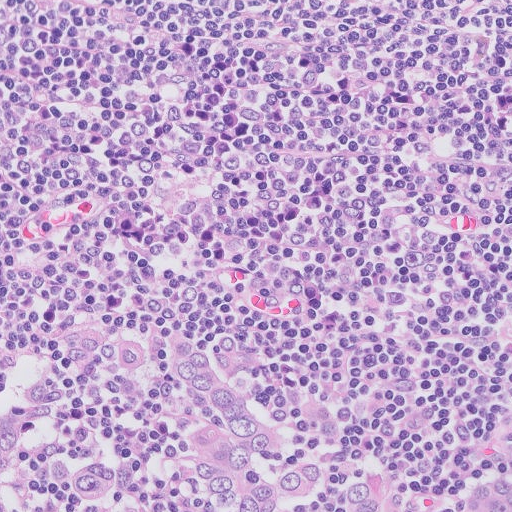
H&E-stained section of a sentinel lymph node (breast cancer), from a whole-slide image, viewed at about 20×: the field is about 0.26 mm across.
The outlined metastatic tumour's edge, as a closed clockwise path of 5 points: (0, 294), (233, 354), (511, 461), (511, 511), (0, 511).
About 30% of the image area is annotated as tumour.